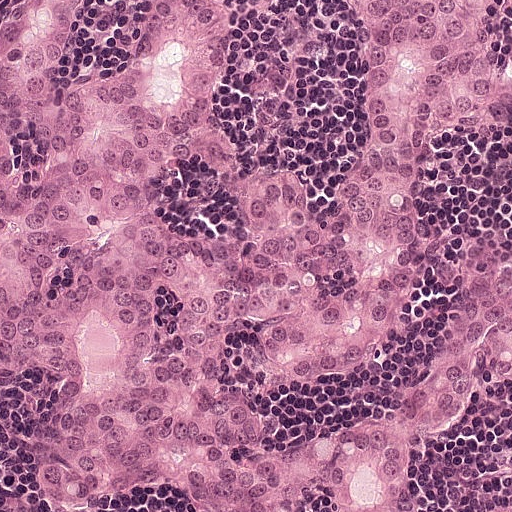
A 0.25-mm field of an H&E-stained sentinel lymph node from a breast-cancer patient (whole-slide image), shown at about 20×.
Question: Is any metastatic breast cancer visible in this crop?
Answer: Yes.
The outlined metastatic tumour's edge, as a closed clockwise path of 38 points: (8, 0), (88, 0), (64, 62), (82, 74), (150, 0), (224, 0), (238, 57), (207, 115), (252, 151), (248, 184), (194, 166), (178, 221), (228, 248), (267, 165), (311, 206), (339, 190), (375, 86), (337, 0), (481, 0), (490, 60), (511, 51), (511, 128), (430, 140), (399, 318), (254, 403), (261, 451), (380, 416), (440, 351), (455, 258), (506, 245), (511, 381), (462, 386), (412, 445), (416, 511), (55, 508), (28, 453), (46, 384), (1, 384).
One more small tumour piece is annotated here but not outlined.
Tumour covers about 70% of the frame.